Question: 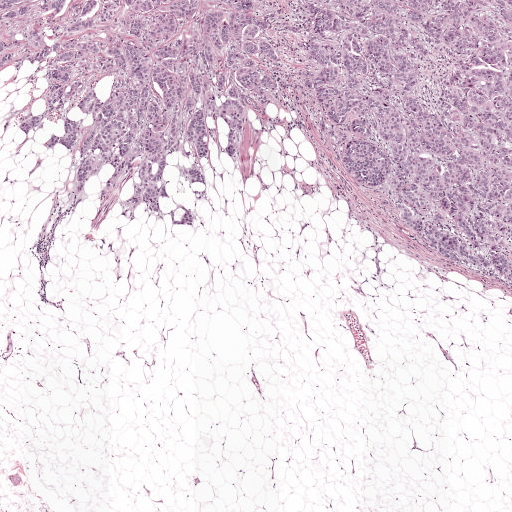
At roughly what magnification is this field shown?

Choices:
 (A) about 5×
 (B) about 10×
 (C) about 40×
 (D) about 2.5×
 (E) about 20×

Answer: (D) about 2.5×
Lymph node section stained with H&E, from a whole-slide image of a breast-cancer sentinel node. Magnification about 2.5×, about 2.0 mm across the frame.
The outlined metastatic tumour's edge, as a closed clockwise path of 23 points: (0, 0), (511, 0), (511, 284), (357, 187), (281, 68), (232, 161), (209, 139), (205, 201), (168, 156), (161, 200), (193, 225), (122, 206), (143, 155), (76, 198), (80, 154), (44, 143), (116, 78), (4, 131), (48, 108), (57, 53), (0, 68), (0, 37), (31, 34).
About 35% of the image area is annotated as tumour.